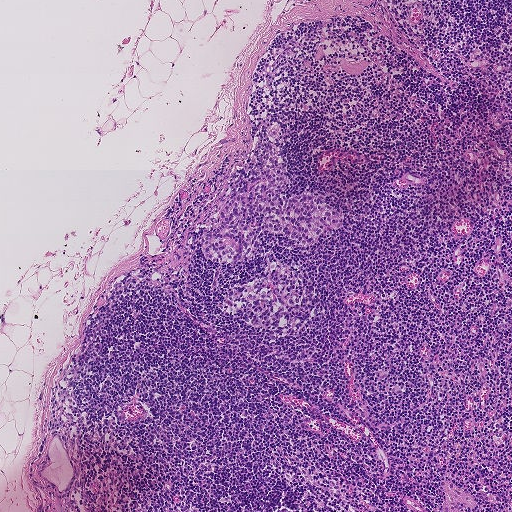
A 0.93-mm field of an H&E-stained sentinel lymph node from a breast-cancer patient (whole-slide image), shown at about 5×.
Question: Show where the tumour is in this image.
Answer: The outlined metastatic tumour's edge, as a closed clockwise path of 24 points: (270, 142), (289, 161), (286, 171), (297, 176), (281, 193), (286, 198), (308, 191), (323, 195), (344, 215), (342, 226), (336, 235), (321, 233), (302, 247), (282, 234), (263, 230), (253, 258), (234, 265), (206, 260), (200, 240), (204, 229), (214, 230), (224, 204), (262, 180), (251, 170).
About 5% of the image area is annotated as tumour.